Image:
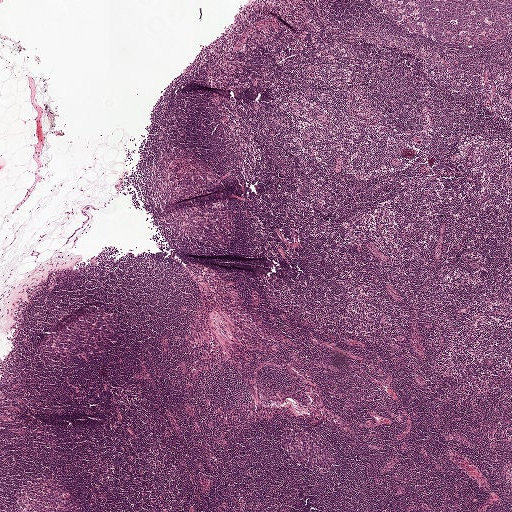
Lymph node section stained with H&E, from a whole-slide image of a breast-cancer sentinel node. Magnification about 2.5×, about 2.0 mm across the frame.
Question:
Does this lymph node field contain metastatic tumour?
Answer:
No: no metastatic tumour is outlined anywhere in this field.